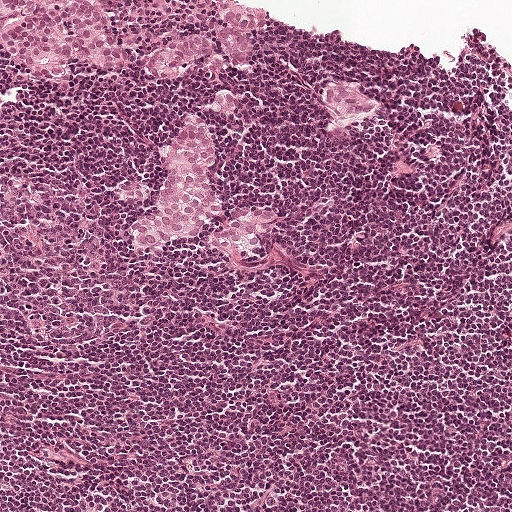
Lymph node section stained with H&E, from a whole-slide image of a breast-cancer sentinel node. Magnification about 10×, about 0.5 mm across the frame.
Outlines of five tumour regions, largest first (closed clockwise paths, crop pixels): region 1: (0, 0), (102, 0), (108, 18), (117, 26), (117, 49), (125, 53), (124, 70), (113, 73), (71, 64), (71, 76), (51, 82), (30, 73), (10, 54), (0, 36); region 2: (194, 114), (206, 117), (211, 124), (216, 140), (216, 157), (210, 182), (224, 215), (208, 224), (195, 238), (172, 239), (149, 249), (137, 247), (129, 240), (132, 228), (144, 211), (161, 197), (167, 176), (160, 160), (162, 147); region 3: (236, 4), (267, 9), (268, 32), (252, 38), (254, 61), (250, 66), (238, 66), (224, 60), (218, 54), (211, 54), (191, 62), (182, 77), (173, 79), (157, 77), (146, 69), (154, 55), (171, 41), (197, 35), (220, 35), (220, 26), (227, 22), (230, 6); region 4: (252, 206), (261, 210), (276, 210), (281, 213), (277, 226), (268, 236), (258, 234), (261, 252), (258, 258), (250, 262), (231, 258), (222, 246), (213, 242), (212, 238), (215, 228), (231, 223), (233, 211), (236, 208); region 5: (344, 78), (350, 82), (357, 92), (376, 104), (375, 111), (352, 116), (340, 116), (334, 112), (323, 98), (322, 94), (329, 84).
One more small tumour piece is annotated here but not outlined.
About 10% of this field is tumour.